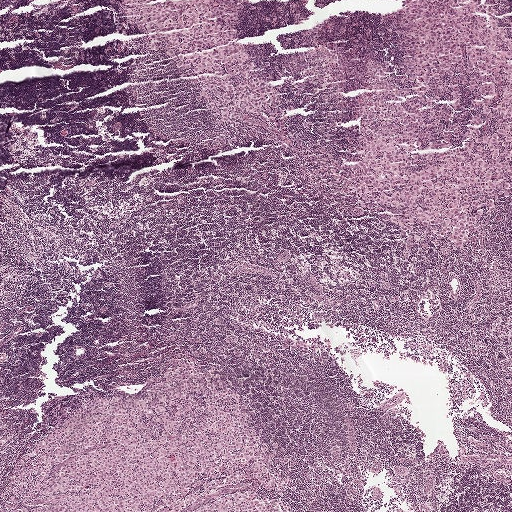
Lymph node section stained with H&E, from a whole-slide image of a breast-cancer sentinel node. Magnification about 2.5×, about 2.0 mm across the frame.
This field holds annotated metastatic tumour.
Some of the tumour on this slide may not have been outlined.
Boundaries of three metastatic tumour regions, simplified and listed clockwise, largest first: region 1: (106, 0), (503, 0), (511, 199), (459, 259), (418, 228), (399, 234), (319, 193), (282, 136), (247, 118), (232, 130), (216, 126); region 2: (188, 349), (201, 357), (199, 368), (236, 390), (264, 439), (272, 438), (290, 457), (295, 492), (282, 500), (290, 511), (0, 511), (0, 489), (50, 427), (56, 408), (90, 394), (132, 395); region 3: (284, 339), (298, 342), (312, 348), (322, 364), (319, 366), (310, 366), (297, 357), (288, 354), (280, 349), (278, 348), (279, 345).
About 35% of the image area is annotated as tumour.